Question: 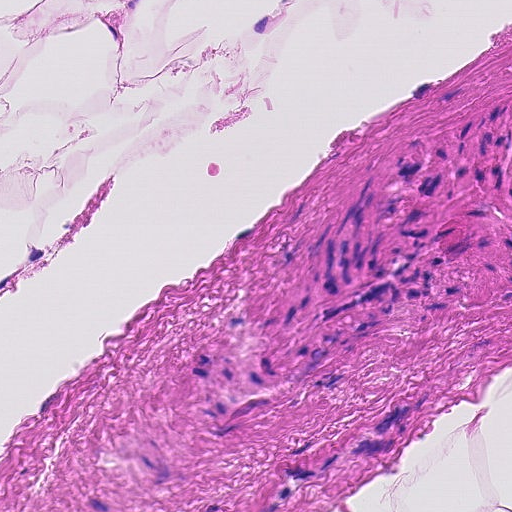
Lymph node section stained with H&E, from a whole-slide image of a breast-cancer sentinel node. Magnification about 20×, about 0.23 mm across the frame.
Estimate the proportion of this field that is metastatic tumour.

Choices:
 (A) about 10% to 20%
 (B) about 50% or more
 (C) about 5% or less
 (D) about 25% to 45%
 (E) none: no tumour is outlined

Answer: (E) none: no tumour is outlined
No metastatic tumour is outlined in this field.